Question: 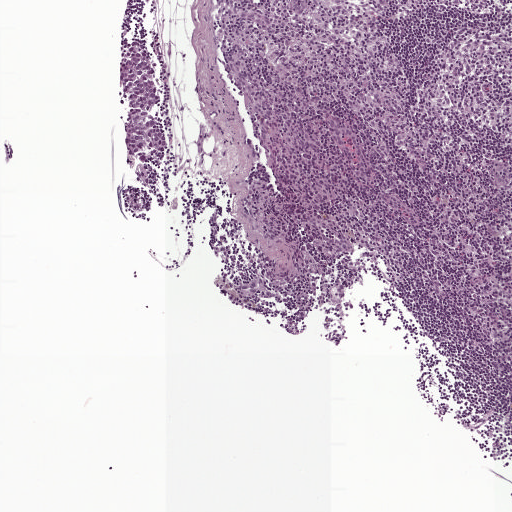
About what magnification does this crop show?

Choices:
 (A) about 5×
 (B) about 2.5×
 (C) about 10×
 (D) about 40×
 (E) about 20×

Answer: (A) about 5×
A 1-mm field of an H&E-stained sentinel lymph node from a breast-cancer patient (whole-slide image), shown at about 5×.
Metastatic tumour outline, simplified to 23 points and listed clockwise in crop pixels (x, y): (140, 38), (146, 42), (153, 52), (156, 64), (155, 77), (161, 101), (154, 111), (154, 116), (162, 125), (167, 136), (167, 150), (149, 167), (151, 185), (144, 186), (136, 183), (136, 161), (122, 148), (120, 124), (125, 111), (121, 106), (118, 61), (120, 49), (127, 39).
Under 5% of the image area is annotated as tumour.